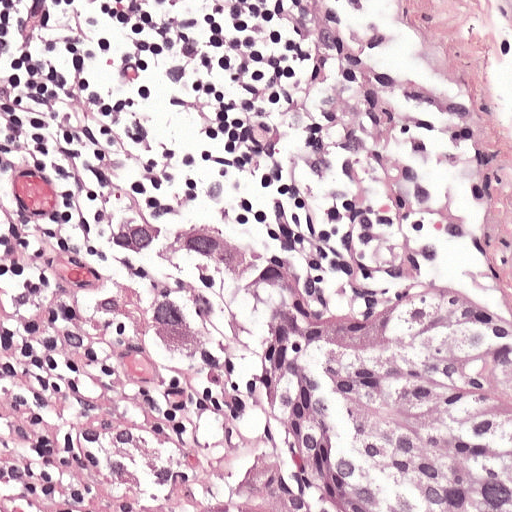
Lymph node section stained with H&E, from a whole-slide image of a breast-cancer sentinel node. Magnification about 20×, about 0.25 mm across the frame.
Question: Trace the edge of each tumour region in this crop, as (x, y) pixel points.
Answer: Outlines of two tumour regions, largest first (closed clockwise paths, crop pixels): region 1: (416, 281), (490, 300), (511, 332), (511, 511), (304, 511), (308, 495), (278, 381), (319, 339), (377, 324); region 2: (206, 220), (302, 284), (278, 294), (214, 264), (188, 286), (187, 363), (148, 322), (167, 228).
About 20% of this field is tumour.